This is a crop of a whole-slide image: an H&E-stained breast-cancer sentinel lymph node section at roughly 2.5× magnification (the crop spans about 1.9 mm).
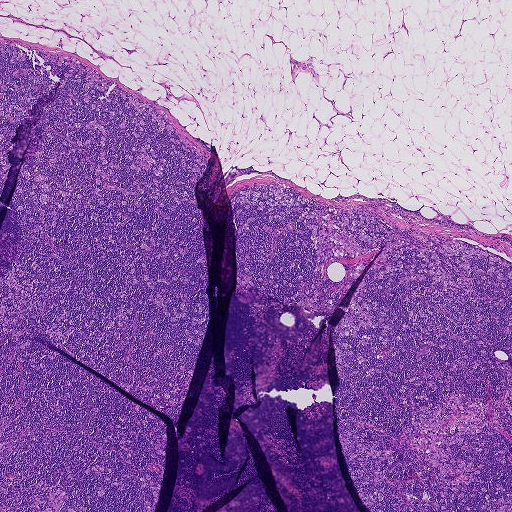
Metastatic tumour is annotated in this field.
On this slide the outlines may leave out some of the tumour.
Outlines of two tumour regions, largest first (closed clockwise paths, crop pixels): region 1: (0, 40), (78, 59), (213, 144), (219, 158), (230, 197), (278, 183), (511, 263), (511, 511), (369, 511), (335, 409), (344, 312), (234, 297), (213, 145), (195, 186), (211, 316), (178, 422), (50, 345), (167, 424), (154, 511), (0, 511), (0, 228), (34, 130), (10, 140), (0, 205); region 2: (493, 247), (500, 248), (511, 255), (511, 261), (504, 254), (498, 251).
About 55% of the image area is annotated as tumour.